Question: 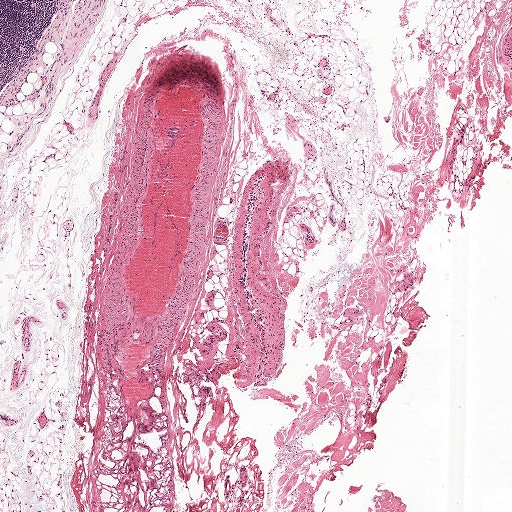
About what magnification does this crop show?

Choices:
 (A) about 40×
 (B) about 2.5×
 (C) about 20×
 (D) about 10×
 (E) about 5×

Answer: (B) about 2.5×
This is a crop of a whole-slide image: an H&E-stained breast-cancer sentinel lymph node section at roughly 2.5× magnification (the crop spans about 2.0 mm).